A 0.25-mm field of an H&E-stained sentinel lymph node from a breast-cancer patient (whole-slide image), shown at about 20×.
Question: 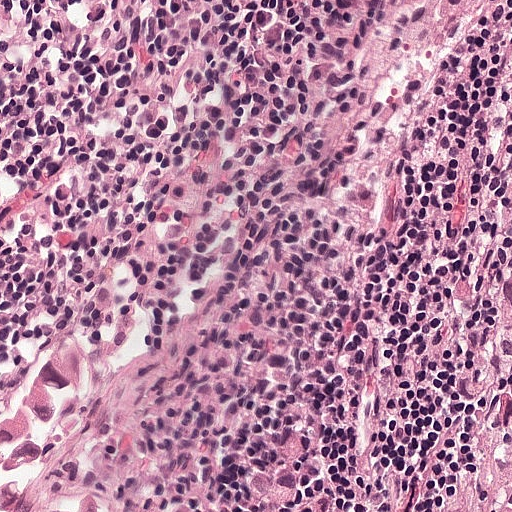
What fraction of the image area is metastatic tumour?

Choices:
 (A) about 10% to 20%
 (B) about 50% or more
 (C) none: no tumour is outlined
 (D) about 5% or less
 (E) about 25% to 45%

Answer: (E) about 25% to 45%
About 25% of the field is tumour.
Two metastatic tumour regions, each outlined as a closed clockwise path in crop pixels (x, y), largest first: region 1: (99, 238), (144, 238), (168, 266), (207, 371), (226, 510), (0, 511), (0, 357); region 2: (511, 300), (511, 511), (430, 511), (435, 494), (441, 488), (458, 388), (486, 334).